H&E-stained section of a sentinel lymph node (breast cancer), from a whole-slide image, viewed at about 5×: the field is about 1 mm across.
Question: 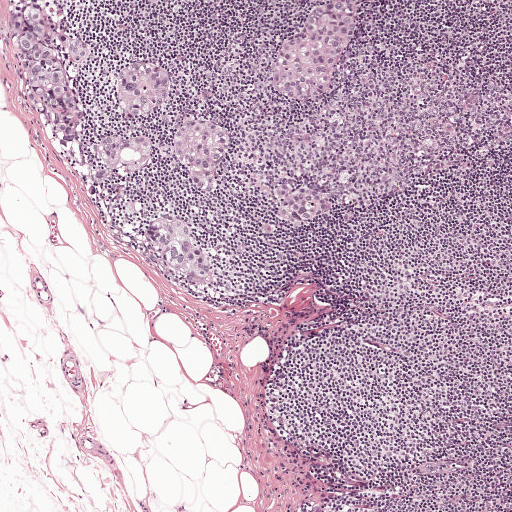
Roughly what share of this field is metastatic tumour?

Choices:
 (A) about 10% to 20%
 (B) none: no tumour is outlined
 (C) about 50% or more
 (D) about 5% or less
 (E) about 25% to 45%

Answer: (A) about 10% to 20%
The eight largest tumour regions' boundaries, simplified and listed clockwise, largest first: region 1: (27, 0), (58, 0), (64, 6), (66, 25), (90, 47), (91, 54), (84, 64), (64, 61), (67, 79), (84, 113), (78, 143), (72, 145), (54, 140), (24, 100), (24, 86), (11, 37), (16, 12); region 2: (369, 0), (356, 5), (351, 33), (337, 56), (326, 85), (313, 96), (291, 97), (281, 90), (272, 73), (275, 53), (282, 41), (299, 31), (311, 8), (327, 2); region 3: (164, 212), (184, 216), (194, 224), (209, 254), (214, 267), (215, 282), (210, 286), (204, 286), (170, 270), (147, 254), (139, 242), (140, 226), (145, 220); region 4: (187, 118), (199, 118), (230, 131), (232, 144), (217, 167), (216, 188), (212, 196), (206, 198), (194, 194), (185, 174), (170, 159), (166, 151), (172, 131); region 5: (144, 132), (150, 132), (155, 136), (156, 149), (148, 169), (142, 175), (107, 182), (98, 200), (92, 200), (87, 196), (86, 190), (90, 175), (100, 167), (94, 155), (95, 145), (99, 138), (105, 134), (127, 136); region 6: (136, 60), (166, 70), (168, 77), (168, 85), (159, 105), (148, 115), (143, 116), (129, 116), (124, 113), (119, 103), (116, 84), (120, 70), (129, 62); region 7: (280, 183), (288, 183), (298, 186), (310, 185), (330, 194), (335, 198), (335, 205), (332, 210), (316, 223), (295, 225), (282, 220), (275, 221), (280, 225), (280, 232), (274, 234), (267, 234), (260, 231), (260, 225), (272, 221), (270, 215), (281, 204), (276, 200), (274, 187); region 8: (479, 88), (480, 90), (479, 99), (473, 110), (464, 113), (462, 109), (466, 101), (473, 90).
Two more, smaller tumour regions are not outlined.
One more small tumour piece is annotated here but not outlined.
About 10% of the field is tumour.